Question: 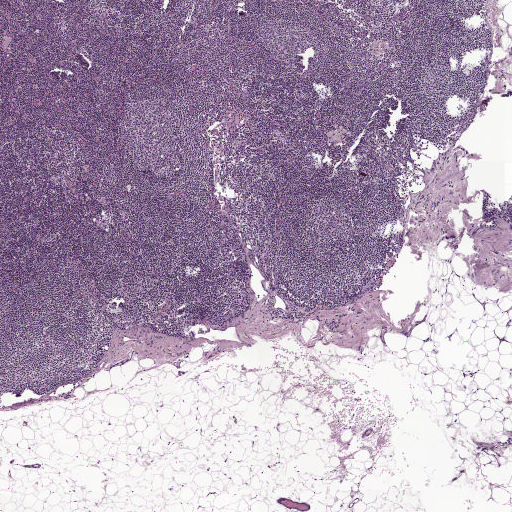
About what magnification does this crop show?

Choices:
 (A) about 40×
 (B) about 20×
 (C) about 10×
 (D) about 2.5×
 (E) about 5×

Answer: (D) about 2.5×
A 2.0-mm field of an H&E-stained sentinel lymph node from a breast-cancer patient (whole-slide image), shown at about 2.5×.